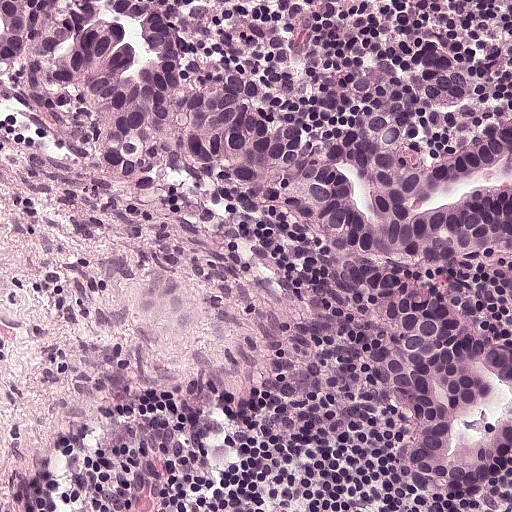
Lymph node section stained with H&E, from a whole-slide image of a breast-cancer sentinel node. Magnification about 20×, about 0.25 mm across the frame.
Outlines of two tumour regions, largest first (closed clockwise paths, crop pixels): region 1: (0, 0), (155, 0), (180, 63), (295, 120), (384, 114), (411, 136), (511, 105), (511, 244), (399, 274), (511, 334), (511, 455), (476, 475), (380, 456), (380, 393), (316, 310), (300, 237), (225, 174), (162, 191), (114, 176), (91, 96), (41, 56), (0, 60); region 2: (504, 262), (511, 266), (511, 308), (498, 300), (494, 293), (486, 284), (489, 275), (495, 266).
Tumour covers about 35% of the frame.